Image:
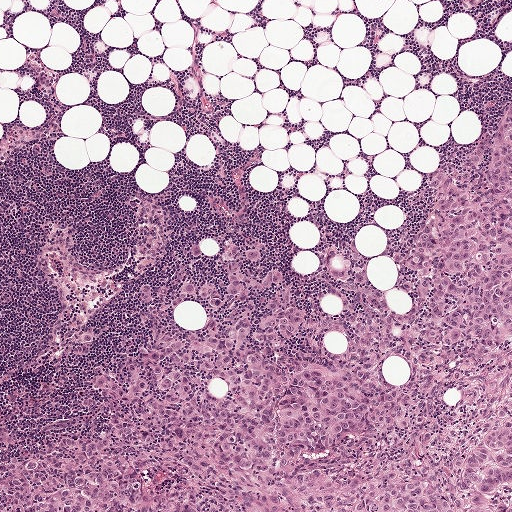
This is a crop of a whole-slide image: an H&E-stained breast-cancer sentinel lymph node section at roughly 5× magnification (the crop spans about 1 mm).
Question:
Where is the metastatic tumour in this field?
Answer:
Outlines of two tumour regions, largest first (closed clockwise paths, crop pixels): region 1: (511, 101), (511, 511), (0, 511), (0, 461), (94, 426), (104, 398), (88, 374), (95, 361), (122, 362), (145, 333), (140, 288), (228, 276), (226, 240), (264, 247), (251, 267), (282, 270), (297, 298), (318, 288), (318, 262), (335, 248), (354, 263), (410, 262), (426, 181), (465, 163); region 2: (85, 334), (90, 334), (93, 335), (93, 336), (93, 340), (91, 344), (90, 351), (83, 351), (75, 350), (74, 347), (75, 347), (83, 342), (84, 336).
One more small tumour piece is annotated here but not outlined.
The annotated tumour makes up about 45% of the crop.